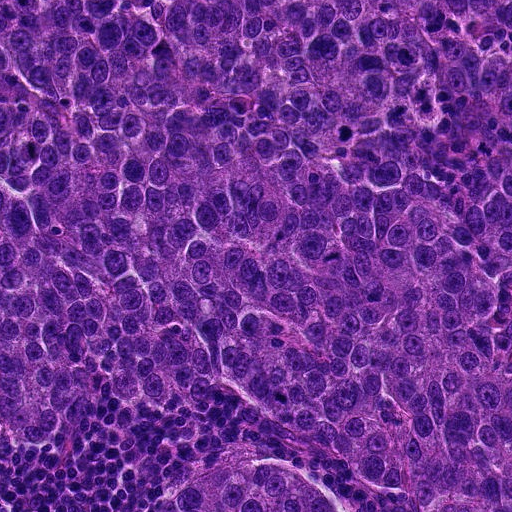
H&E-stained section of a sentinel lymph node (breast cancer), from a whole-slide image, viewed at about 20×: the field is about 0.23 mm across.
Question: Describe where the metastatic carcinoma lies in this crop.
Answer: Two metastatic tumour regions, each outlined as a closed clockwise path in crop pixels (x, y), largest first: region 1: (0, 0), (511, 0), (511, 511), (401, 511), (232, 390), (166, 402), (100, 386), (60, 438), (0, 451); region 2: (240, 452), (274, 454), (353, 511), (167, 511), (179, 486).
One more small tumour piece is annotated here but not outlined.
About 90% of this field is tumour.

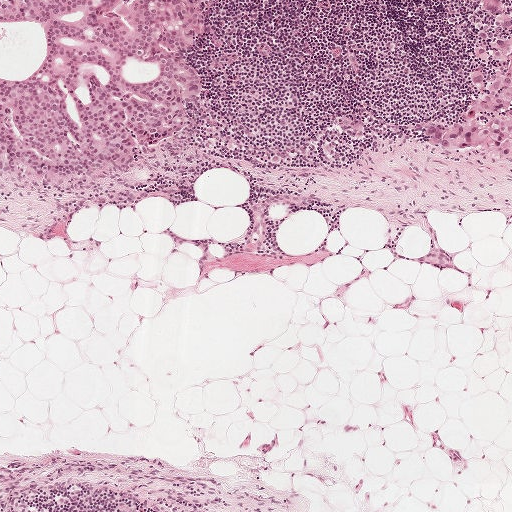
Lymph node section stained with H&E, from a whole-slide image of a breast-cancer sentinel node. Magnification about 5×, about 1 mm across the frame.
Question: Describe where the metastatic carcinoma lies in this crop.
Answer: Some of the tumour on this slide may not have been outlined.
Boundaries of two metastatic tumour regions, simplified and listed clockwise, largest first: region 1: (0, 0), (190, 0), (203, 9), (208, 32), (191, 60), (200, 96), (126, 172), (96, 170), (60, 187), (0, 177); region 2: (482, 0), (497, 0), (511, 15), (511, 155), (478, 148), (448, 149), (430, 143), (425, 124), (463, 119), (482, 102), (472, 70), (492, 82), (503, 75), (499, 63), (485, 62), (474, 52), (474, 48), (492, 49), (479, 32), (497, 21), (483, 9).
About 15% of the image area is annotated as tumour.

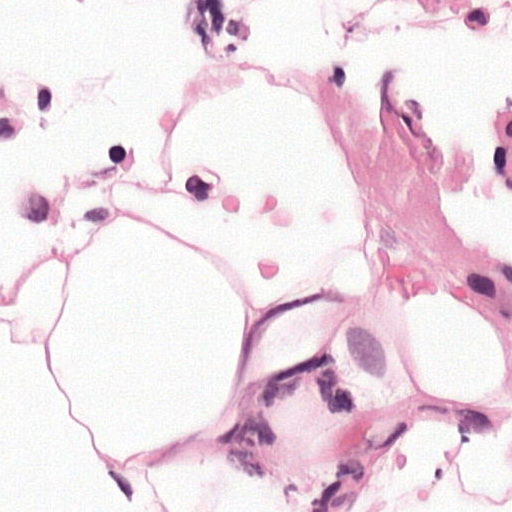
H&E-stained section of a sentinel lymph node (breast cancer), from a whole-slide image, viewed at about 40×: the field is about 0.12 mm across.
Question: Describe where the metastatic carcinoma lies in this crop.
Answer: Boundaries of two metastatic tumour regions, simplified and listed clockwise, largest first: region 1: (371, 292), (418, 306), (435, 394), (351, 415), (318, 335); region 2: (403, 0), (511, 0), (511, 186), (482, 142), (460, 31), (401, 8).
About 5% of the image area is annotated as tumour.

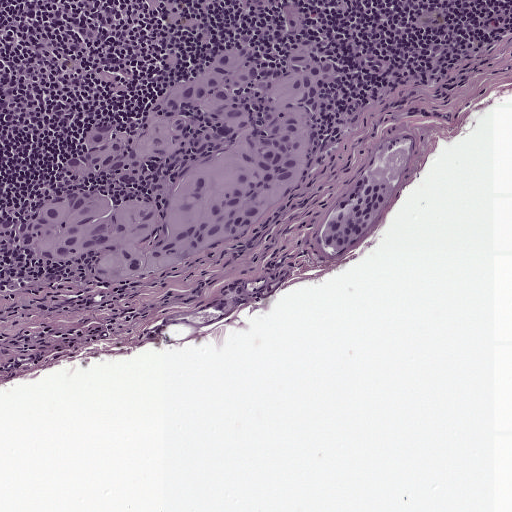
This is a crop of a whole-slide image: an H&E-stained breast-cancer sentinel lymph node section at roughly 10× magnification (the crop spans about 0.5 mm).
Question: Describe where the metastatic carcinoma lies in this crop.
Answer: Three metastatic tumour regions, each outlined as a closed clockwise path in crop pixels (x, y), largest first: region 1: (293, 0), (310, 15), (314, 44), (344, 74), (304, 169), (241, 242), (116, 285), (101, 283), (85, 259), (40, 264), (0, 237), (0, 210), (116, 178), (52, 182), (47, 168), (90, 120), (121, 126), (226, 42), (244, 43), (269, 66), (288, 46), (279, 5); region 2: (374, 172), (392, 176), (394, 190), (362, 243), (350, 253), (328, 257), (319, 248), (318, 236), (328, 208), (351, 186), (360, 175); region 3: (238, 277), (249, 284), (254, 292), (249, 305), (238, 316), (220, 316), (212, 304), (215, 290), (225, 280).
About 20% of this field is tumour.